Question: 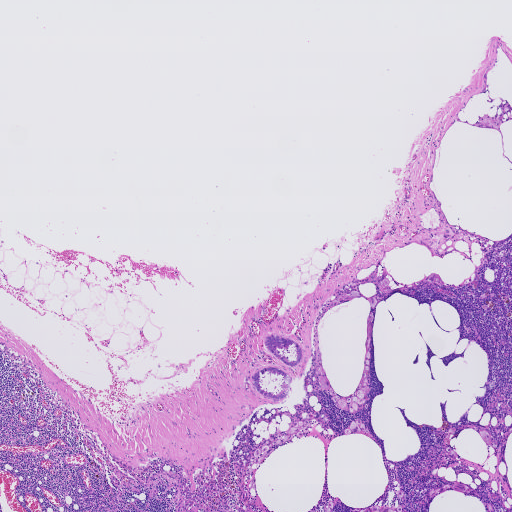
H&E-stained section of a sentinel lymph node (breast cancer), from a whole-slide image, viewed at about 2.5×: the field is about 1.9 mm across.
About how much of this crop is taken up by metastatic carcinoma?

Choices:
 (A) about 25% to 45%
 (B) about 10% to 20%
 (C) about 50% or more
 (D) none: no tumour is outlined
 (E) about 5% or less

Answer: (E) about 5% or less
Under 5% of the field is tumour.
Outlines of two tumour regions, largest first (closed clockwise paths, crop pixels): region 1: (270, 367), (288, 374), (292, 380), (288, 395), (283, 400), (279, 400), (264, 396), (253, 385), (252, 377), (257, 372); region 2: (271, 332), (286, 339), (290, 338), (299, 345), (302, 352), (302, 360), (297, 365), (290, 366), (266, 348), (264, 340), (268, 334).